Question: 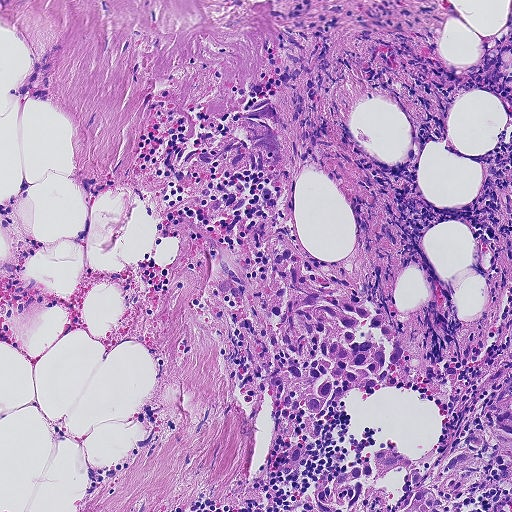
H&E-stained section of a sentinel lymph node (breast cancer), from a whole-slide image, viewed at about 10×: the field is about 0.46 mm across.
What fraction of the image area is metastatic tumour?

Choices:
 (A) none: no tumour is outlined
 (B) about 50% or more
 (C) about 5% or less
 (D) about 25% to 45%
 (E) about 10% to 20%

Answer: (E) about 10% to 20%
About 15% of the field is tumour.
Two metastatic tumour regions, each outlined as a closed clockwise path in crop pixels (x, y), largest first: region 1: (268, 89), (280, 112), (285, 236), (298, 254), (394, 319), (402, 336), (394, 372), (341, 393), (269, 511), (250, 511), (264, 507), (295, 441), (266, 374), (281, 362), (301, 360), (274, 349), (252, 320), (215, 296), (208, 276), (214, 239), (229, 244), (254, 276), (271, 272), (274, 253), (248, 227), (262, 207), (264, 188), (257, 171), (182, 182), (185, 164), (220, 121); region 2: (511, 392), (511, 456), (487, 442), (484, 486), (448, 511), (284, 511), (305, 498), (326, 468), (351, 464), (384, 449), (402, 449), (434, 471).